H&E-stained section of a sentinel lymph node (breast cancer), from a whole-slide image, viewed at about 20×: the field is about 0.23 mm across.
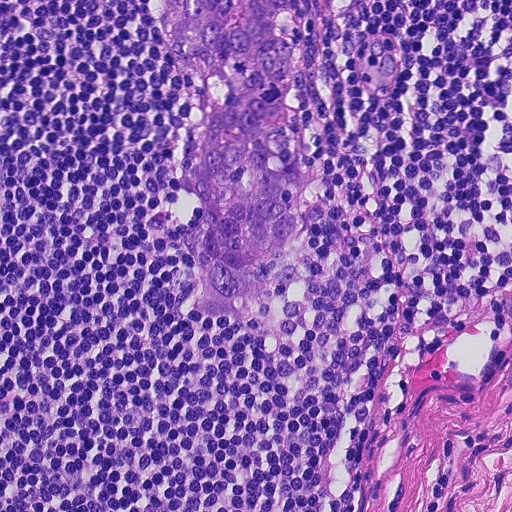
Tumour region outline (a closed clockwise path, crop pixels): (148, 0), (326, 0), (316, 134), (290, 278), (257, 315), (205, 314), (190, 304), (192, 278), (170, 234), (200, 92).
The annotated tumour makes up about 15% of the crop.